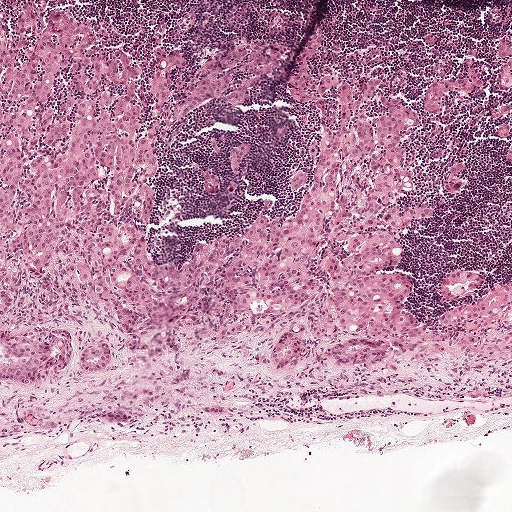
This is a crop of a whole-slide image: an H&E-stained breast-cancer sentinel lymph node section at roughly 5× magnification (the crop spans about 1 mm).
Metastatic tumour is annotated in this field.
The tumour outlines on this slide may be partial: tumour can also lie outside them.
Outlines of six tumour regions, largest first (closed clockwise paths, crop pixels): region 1: (0, 0), (52, 0), (136, 44), (187, 52), (188, 78), (201, 73), (211, 88), (168, 144), (147, 220), (154, 302), (137, 336), (96, 373), (1, 379); region 2: (318, 24), (341, 78), (384, 76), (368, 112), (386, 90), (419, 110), (403, 204), (437, 212), (396, 234), (422, 321), (456, 303), (439, 280), (451, 265), (511, 275), (511, 348), (430, 337), (368, 366), (184, 352), (187, 246), (296, 211), (290, 178), (316, 152), (321, 114), (293, 80); region 3: (471, 52), (482, 70), (484, 84), (471, 89), (448, 87), (444, 93), (442, 104), (438, 110), (432, 110), (426, 107), (422, 99), (426, 87), (438, 76), (458, 76), (468, 70), (467, 54); region 4: (501, 40), (511, 45), (511, 87), (506, 90), (498, 86), (496, 81), (496, 75), (498, 68), (505, 64), (509, 61), (509, 60), (503, 62), (498, 60), (497, 48); region 5: (459, 159), (463, 160), (463, 166), (459, 174), (463, 179), (463, 182), (461, 188), (456, 191), (444, 188), (443, 184), (449, 167); region 6: (502, 122), (510, 123), (510, 131), (508, 136), (501, 138), (494, 135), (495, 132).
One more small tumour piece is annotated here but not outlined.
About 45% of the image area is annotated as tumour.